Question: 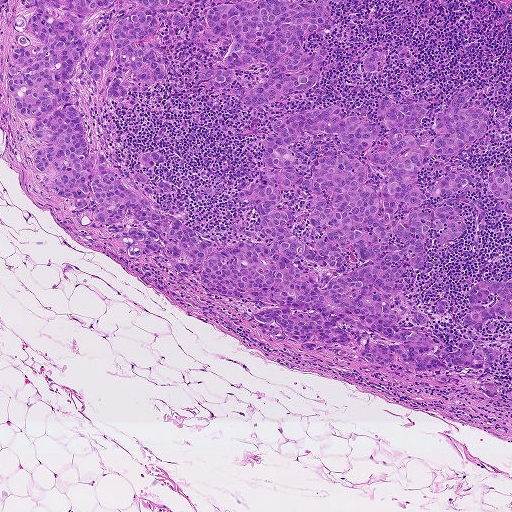
A 0.93-mm field of an H&E-stained sentinel lymph node from a breast-cancer patient (whole-slide image), shown at about 5×.
About how much of this crop is taken up by metastatic carcinoma?

Choices:
 (A) none: no tumour is outlined
 (B) about 5% or less
 (C) about 50% or more
 (D) about 10% to 20%
 (E) about 25% to 45%

Answer: (E) about 25% to 45%
About 35% of the field is tumour.
Outlines of four tumour regions, largest first (closed clockwise paths, crop pixels): region 1: (196, 0), (159, 84), (87, 78), (118, 6), (86, 18), (68, 81), (89, 152), (128, 184), (158, 150), (178, 192), (147, 196), (227, 244), (272, 240), (233, 193), (271, 122), (338, 104), (369, 151), (387, 131), (376, 99), (431, 101), (417, 134), (475, 86), (483, 142), (420, 187), (503, 167), (511, 214), (475, 179), (393, 308), (456, 352), (511, 278), (477, 338), (511, 348), (477, 370), (308, 351), (129, 258), (37, 180), (20, 1); region 2: (332, 0), (323, 30), (302, 38), (302, 51), (318, 53), (325, 45), (322, 65), (335, 65), (313, 90), (246, 109), (230, 93), (267, 80), (267, 63), (233, 69), (235, 83), (227, 91), (216, 92), (198, 76), (220, 67), (231, 42), (225, 36), (200, 46), (190, 38), (216, 2); region 3: (380, 51), (385, 52), (386, 56), (378, 72), (372, 73), (360, 66), (364, 57), (368, 52); region 4: (496, 382), (500, 390), (498, 396), (486, 396), (482, 389), (483, 383).